Image:
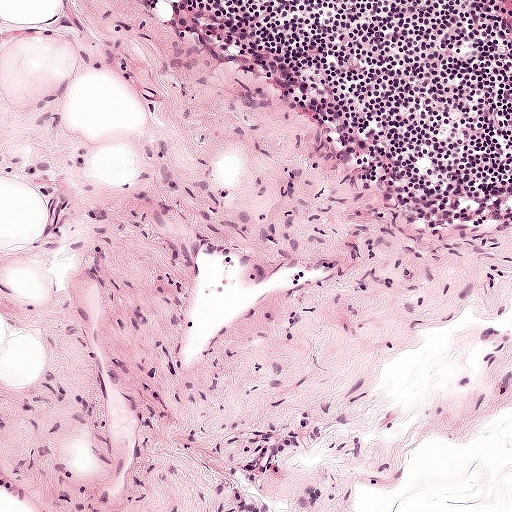
A 0.5-mm field of an H&E-stained sentinel lymph node from a breast-cancer patient (whole-slide image), shown at about 10×.
Question:
Is there metastatic carcinoma in this field?
Answer:
No. No metastatic tumour is outlined in this field.